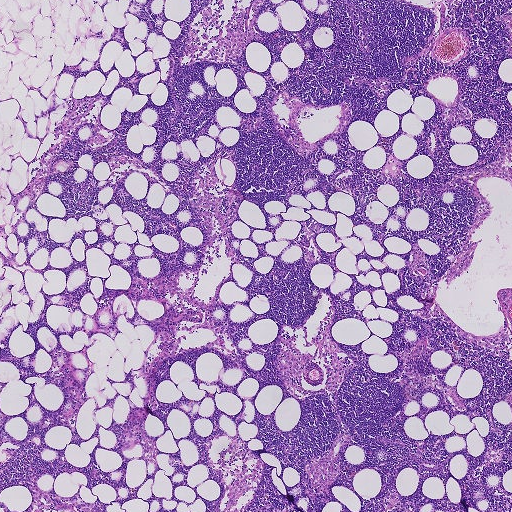
This is a crop of a whole-slide image: an H&E-stained breast-cancer sentinel lymph node section at roughly 2.5× magnification (the crop spans about 1.9 mm).